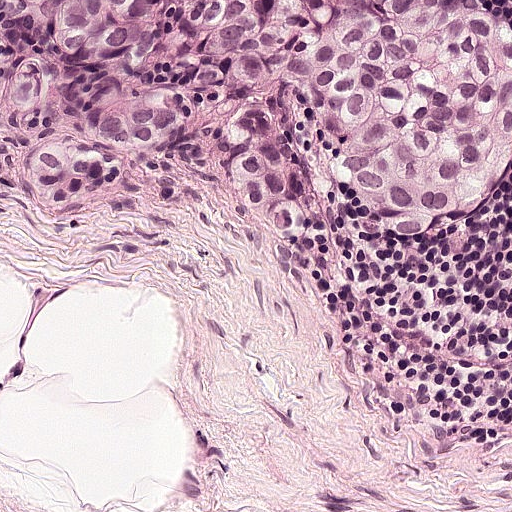
A 0.25-mm field of an H&E-stained sentinel lymph node from a breast-cancer patient (whole-slide image), shown at about 20×.
Tumour region outline (a closed clockwise path, crop pixels): (0, 0), (496, 0), (511, 16), (511, 145), (482, 210), (444, 234), (357, 216), (322, 241), (300, 241), (263, 224), (208, 110), (146, 152), (104, 206), (56, 217), (21, 196), (0, 142).
About 40% of the image area is annotated as tumour.